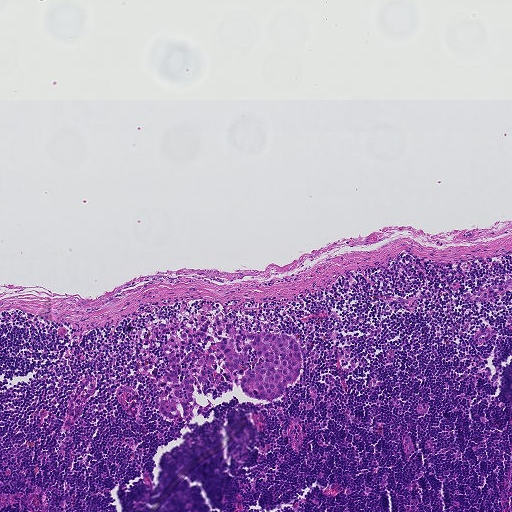
A 0.93-mm field of an H&E-stained sentinel lymph node from a breast-cancer patient (whole-slide image), shown at about 5×.
Question: Is there metastatic carcinoma in this field?
Answer: Yes.
The outlined metastatic tumour's edge, as a closed clockwise path of 23 points: (231, 325), (240, 335), (296, 338), (299, 373), (283, 395), (272, 402), (242, 392), (236, 383), (193, 384), (198, 404), (210, 405), (205, 416), (182, 421), (163, 416), (158, 405), (169, 365), (166, 353), (176, 357), (180, 382), (206, 349), (197, 334), (227, 334), (225, 326).
The annotated tumour makes up about 5% of the crop.